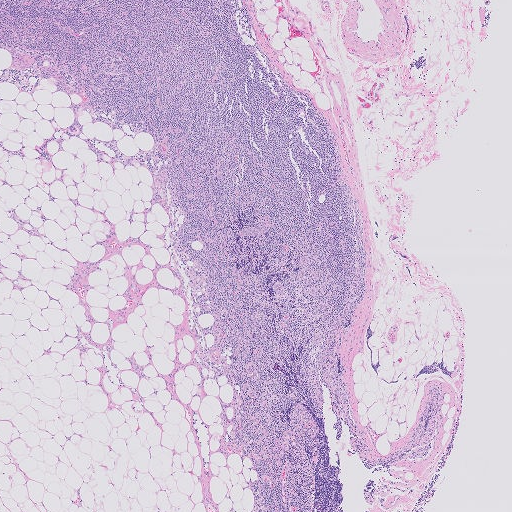
A 2.0-mm field of an H&E-stained sentinel lymph node from a breast-cancer patient (whole-slide image), shown at about 2.5×.